Image:
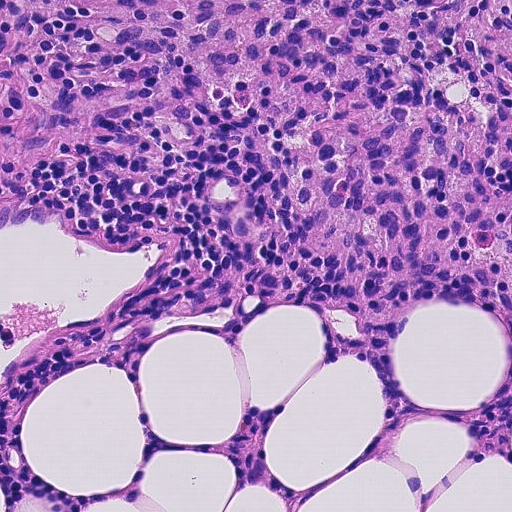
This is a crop of a whole-slide image: an H&E-stained breast-cancer sentinel lymph node section at roughly 20× magnification (the crop spans about 0.23 mm).
Question:
Does this lymph node field contain metastatic tumour?
Answer:
No: no metastatic tumour is outlined anywhere in this field.